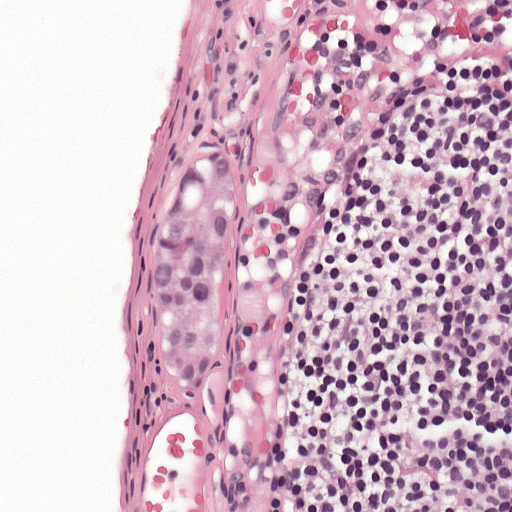
This is a crop of a whole-slide image: an H&E-stained breast-cancer sentinel lymph node section at roughly 20× magnification (the crop spans about 0.25 mm).
The outlined metastatic tumour's edge, as a closed clockwise path of 10 points: (214, 144), (232, 168), (241, 218), (240, 268), (218, 366), (188, 399), (162, 376), (150, 328), (158, 226), (176, 178).
About 5% of this field is tumour.